Image:
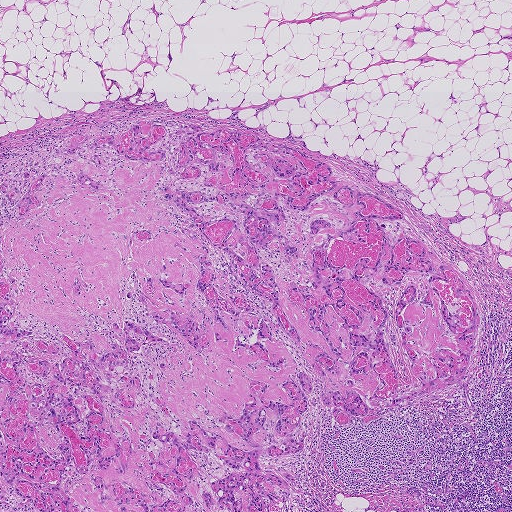
This is a crop of a whole-slide image: an H&E-stained breast-cancer sentinel lymph node section at roughly 2.5× magnification (the crop spans about 1.9 mm).
Question:
Describe where the metastatic carcinoma lies in this crop.
Answer:
Tumour region outline (a closed clockwise path, crop pixels): (144, 120), (244, 130), (390, 203), (464, 279), (479, 318), (470, 376), (342, 427), (320, 392), (305, 394), (304, 450), (276, 462), (295, 479), (283, 507), (0, 511), (0, 171), (19, 200), (29, 185), (20, 176), (43, 170), (79, 133), (121, 133).
About 55% of the image area is annotated as tumour.